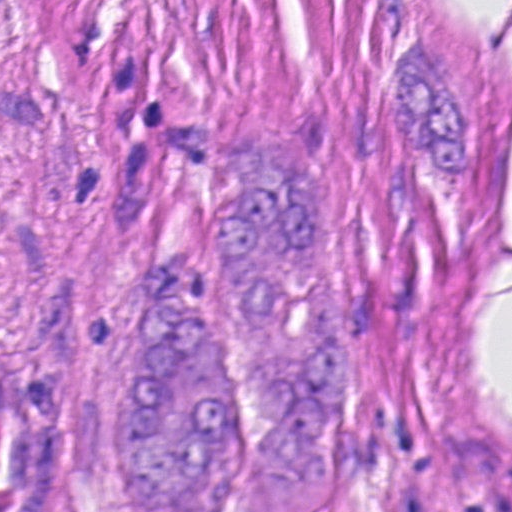
A 0.12-mm field of an H&E-stained sentinel lymph node from a breast-cancer patient (whole-slide image), shown at about 40×.
Metastatic tumour outline, simplified to 18 points and listed clockwise in crop pixels (x, y): (399, 31), (431, 36), (462, 86), (474, 141), (455, 196), (382, 157), (328, 181), (359, 376), (344, 493), (239, 480), (216, 511), (135, 511), (114, 499), (122, 289), (192, 237), (252, 137), (299, 174), (379, 120).
The annotated tumour makes up about 30% of the crop.